Image:
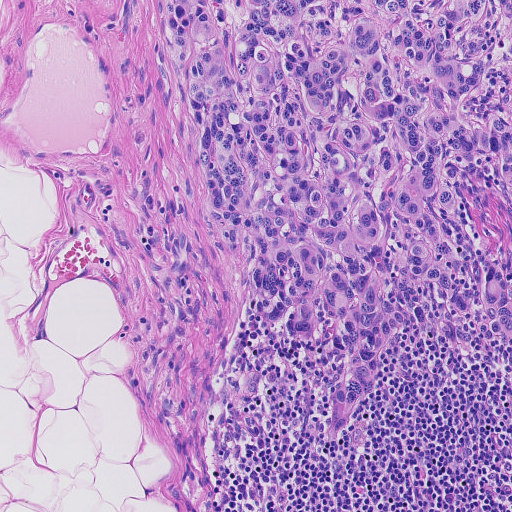
Lymph node section stained with H&E, from a whole-slide image of a breast-cancer sentinel node. Magnification about 10×, about 0.46 mm across the frame.
Question:
Which parts of this field are metastatic tumour?
Answer:
The outlined metastatic tumour's edge, as a closed clockwise path of 14 points: (165, 0), (511, 0), (511, 334), (457, 345), (430, 323), (409, 326), (386, 350), (374, 391), (330, 438), (338, 354), (330, 332), (290, 330), (255, 235), (205, 198).
The annotated tumour makes up about 40% of the crop.